Question: 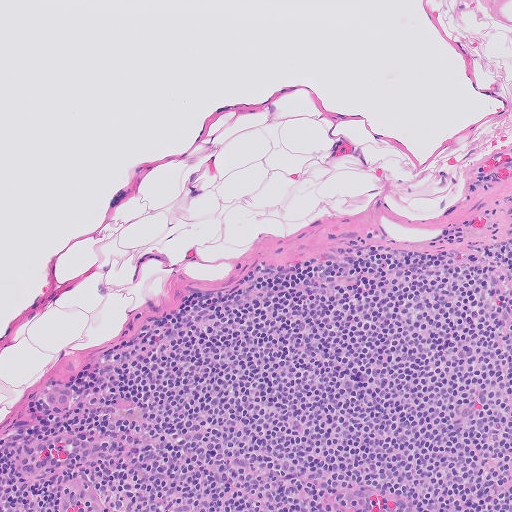
At roughly what magnification is this field shown?

Choices:
 (A) about 5×
 (B) about 10×
 (C) about 20×
 (D) about 2.5×
 (E) about 40×

Answer: (B) about 10×
Lymph node section stained with H&E, from a whole-slide image of a breast-cancer sentinel node. Magnification about 10×, about 0.51 mm across the frame.
Tumour region outline (a closed clockwise path, crop pixels): (52, 380), (78, 380), (84, 409), (50, 415), (36, 400).
Tumour covers under 5% of the frame.